Lymph node section stained with H&E, from a whole-slide image of a breast-cancer sentinel node. Magnification about 20×, about 0.25 mm across the frame.
Question: 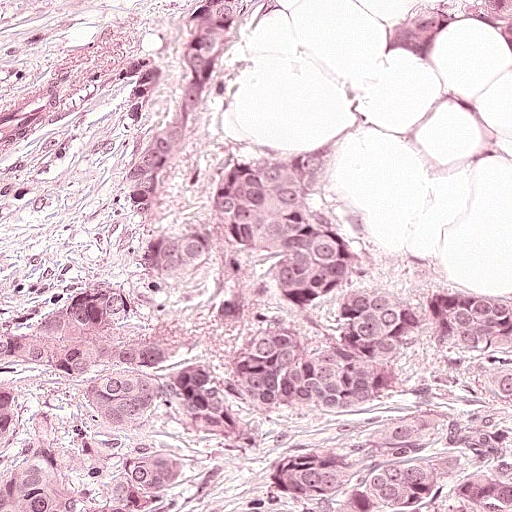
Estimate the proportion of this field that is metastatic tumour.

Choices:
 (A) about 25% to 45%
 (B) none: no tumour is outlined
 (C) about 5% or less
 (D) about 10% to 20%
 (E) about 50% or more

Answer: (E) about 50% or more
About 80% of the field is tumour.
Two metastatic tumour regions, each outlined as a closed clockwise path in crop pixels (x, y), largest first: region 1: (0, 0), (241, 0), (212, 70), (212, 89), (232, 111), (282, 142), (332, 128), (379, 230), (447, 280), (504, 278), (511, 511), (0, 511); region 2: (408, 0), (511, 0), (511, 54), (503, 46), (496, 46), (486, 40), (466, 13), (453, 13), (449, 28), (425, 54), (394, 44), (390, 40), (382, 40), (384, 20), (403, 8).